This is a crop of a whole-slide image: an H&E-stained breast-cancer sentinel lymph node section at roughly 10× magnification (the crop spans about 0.5 mm).
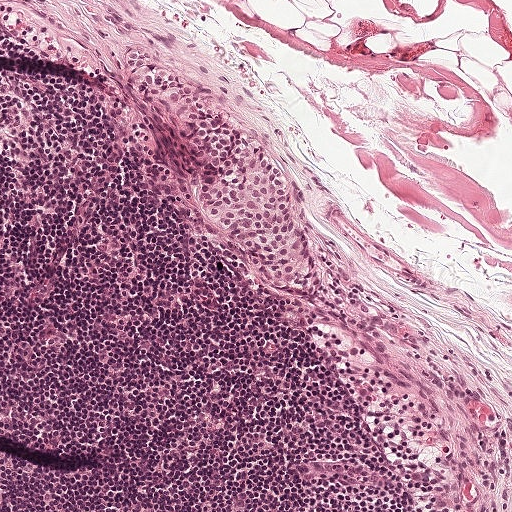
Question: Describe where the metastatic carcinoma lies in this crop.
Answer: The outlined metastatic tumour's edge, as a closed clockwise path of 16 points: (137, 52), (157, 60), (194, 86), (284, 174), (304, 232), (316, 248), (322, 298), (316, 309), (293, 308), (270, 297), (232, 239), (211, 225), (187, 140), (166, 116), (148, 106), (124, 59).
About 5% of the image area is annotated as tumour.